Image:
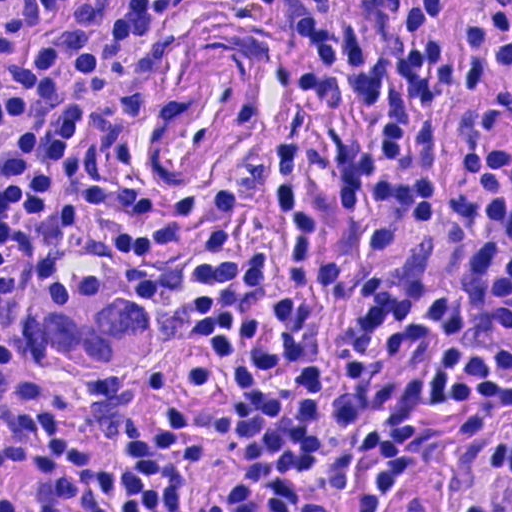
This is a crop of a whole-slide image: an H&E-stained breast-cancer sentinel lymph node section at roughly 40× magnification (the crop spans about 0.12 mm).
Question:
Which parts of this field are metastatic tumour? Answer with the outline of each region, in pixels.
Answer:
Tumour region outline (a closed clockwise path, crop pixels): (79, 245), (128, 264), (157, 308), (158, 360), (114, 385), (59, 381), (19, 342), (19, 289), (56, 249).
Tumour covers about 5% of the frame.